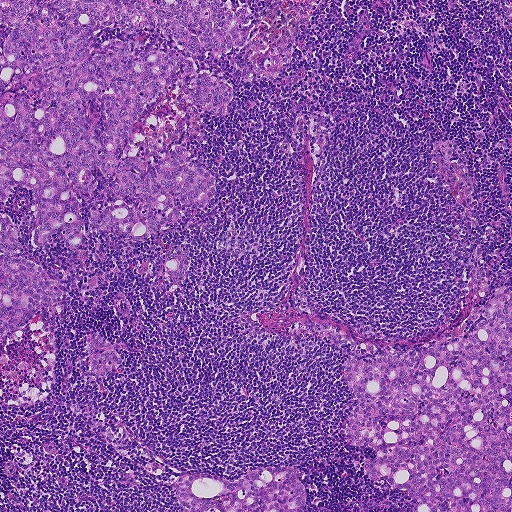
Lymph node section stained with H&E, from a whole-slide image of a breast-cancer sentinel node. Magnification about 5×, about 0.93 mm across the frame.
Three metastatic tumour regions, each outlined as a closed clockwise path in crop pixels (x, y), largest first: region 1: (0, 0), (244, 6), (242, 48), (193, 57), (234, 96), (185, 150), (217, 190), (175, 226), (181, 286), (156, 281), (174, 227), (125, 253), (98, 232), (79, 253), (36, 248), (19, 188), (3, 207), (24, 254), (66, 271), (63, 316), (121, 365), (100, 380), (62, 317), (0, 343); region 2: (510, 288), (511, 511), (412, 511), (416, 501), (405, 490), (366, 478), (363, 460), (376, 457), (373, 449), (354, 449), (341, 437), (356, 399), (343, 376), (347, 357), (368, 342), (414, 349), (452, 331), (492, 293); region 3: (291, 466), (300, 470), (306, 488), (307, 511), (182, 511), (172, 488), (175, 478), (183, 474), (212, 473), (228, 481), (238, 480), (263, 467).
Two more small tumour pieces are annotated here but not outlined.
Tumour covers about 35% of the frame.